Image:
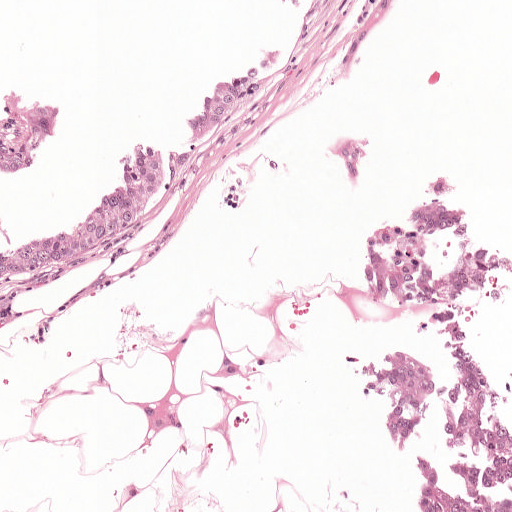
A 0.5-mm field of an H&E-stained sentinel lymph node from a breast-cancer patient (whole-slide image), shown at about 10×.
Question:
Where is the metastatic tumour in this field?
Answer:
Boundaries of four metastatic tumour regions, simplified and listed clockwise, largest first: region 1: (373, 135), (385, 216), (431, 172), (456, 184), (476, 228), (506, 246), (511, 296), (470, 341), (488, 357), (511, 426), (511, 511), (421, 511), (413, 453), (443, 448), (431, 406), (397, 453), (340, 360), (386, 346), (447, 383), (444, 365), (404, 306), (366, 277), (334, 140); region 2: (287, 43), (287, 71), (246, 112), (188, 154), (164, 181), (147, 212), (45, 278), (0, 284), (0, 252), (84, 211), (112, 157), (142, 137), (174, 146), (182, 126), (204, 96), (263, 50); region 3: (0, 83), (53, 89), (70, 109), (55, 151), (26, 180), (0, 172); region 4: (279, 0), (313, 0), (305, 7), (279, 7).
The annotated tumour makes up about 20% of the crop.